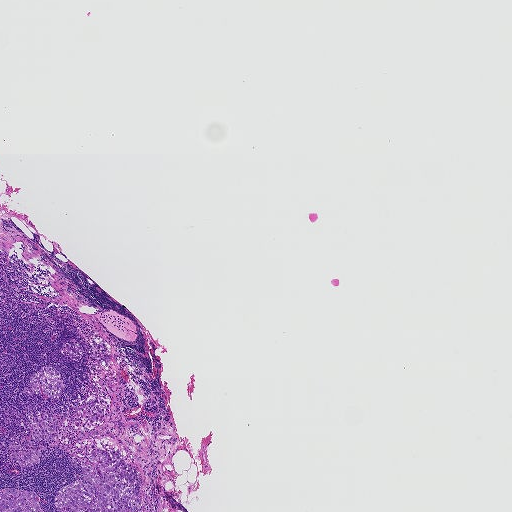
H&E-stained section of a sentinel lymph node (breast cancer), from a whole-slide image, viewed at about 2.5×: the field is about 1.9 mm across.
Boundaries of three metastatic tumour regions, simplified and listed clockwise, largest first: region 1: (92, 332), (111, 345), (119, 380), (111, 411), (103, 424), (85, 434), (108, 436), (130, 456), (143, 483), (143, 510), (58, 511), (54, 499), (60, 488), (84, 480), (80, 461), (45, 442), (39, 462), (27, 467), (7, 458), (12, 452), (10, 442), (26, 445), (22, 436), (30, 433), (25, 429), (31, 423), (28, 414), (38, 422), (36, 410), (66, 417), (91, 393), (112, 398), (88, 385), (92, 368), (84, 353), (76, 360), (62, 354), (68, 338), (89, 355); region 2: (12, 488), (34, 492), (42, 511), (0, 511), (0, 492); region 3: (44, 366), (52, 367), (58, 371), (62, 385), (58, 399), (53, 400), (42, 393), (37, 394), (27, 388), (30, 385), (30, 375), (34, 372), (39, 372).
About 5% of this field is tumour.